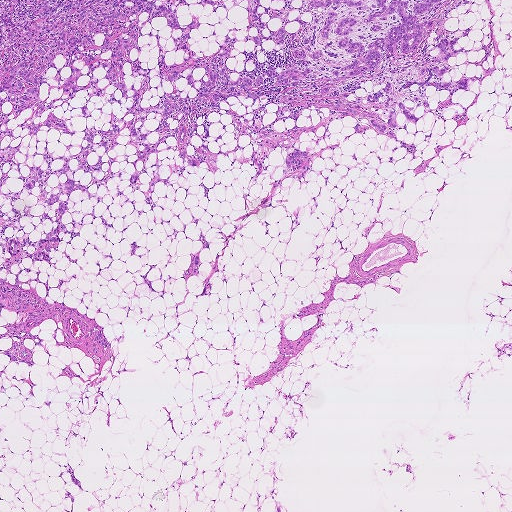
Lymph node section stained with H&E, from a whole-slide image of a breast-cancer sentinel node. Magnification about 2.5×, about 1.9 mm across the frame.
Five metastatic tumour regions, each outlined as a closed clockwise path in crop pixels (x, y), largest first: region 1: (0, 0), (445, 0), (427, 42), (460, 38), (444, 78), (470, 77), (384, 134), (304, 132), (297, 149), (337, 147), (282, 175), (277, 147), (256, 178), (226, 111), (281, 132), (329, 109), (228, 97), (188, 141), (148, 134), (150, 191), (132, 98), (98, 67), (84, 118), (59, 55), (32, 121), (77, 131), (31, 137), (27, 108), (2, 140); region 2: (112, 111), (124, 116), (120, 145), (107, 152), (121, 178), (95, 185), (89, 172), (75, 173), (75, 158), (70, 171), (49, 177), (48, 198), (72, 177), (103, 201), (71, 192), (62, 221), (83, 215), (84, 225), (59, 233), (50, 254), (56, 264), (27, 258), (13, 273), (2, 269), (0, 149), (18, 145), (14, 156), (26, 176), (28, 152), (27, 166), (46, 168), (31, 154), (46, 140), (53, 156), (73, 155), (88, 146), (87, 127), (112, 130); region 3: (24, 268), (30, 269), (28, 272), (22, 270), (18, 276), (19, 280), (24, 282), (36, 278), (35, 272), (39, 270), (41, 273), (38, 275), (40, 280), (45, 282), (46, 273), (48, 273), (49, 284), (52, 287), (56, 287), (59, 278), (68, 280), (74, 274), (76, 277), (72, 278), (70, 282), (63, 283), (61, 289), (50, 288), (50, 296), (45, 296), (44, 285), (34, 281), (30, 285), (19, 284), (18, 288), (2, 284), (0, 277), (13, 284), (16, 274); region 4: (0, 349), (8, 350), (11, 352), (12, 355), (14, 355), (18, 359), (25, 358), (30, 361), (32, 360), (33, 363), (32, 366), (29, 367), (24, 362), (17, 364), (12, 362), (10, 360), (9, 357), (6, 355), (0, 354); region 5: (93, 329), (97, 330), (100, 332), (106, 346), (106, 348), (105, 348), (98, 343), (93, 336).
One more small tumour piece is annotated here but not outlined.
Tumour covers about 25% of the frame.